A 0.46-mm field of an H&E-stained sentinel lymph node from a breast-cancer patient (whole-slide image), shown at about 10×.
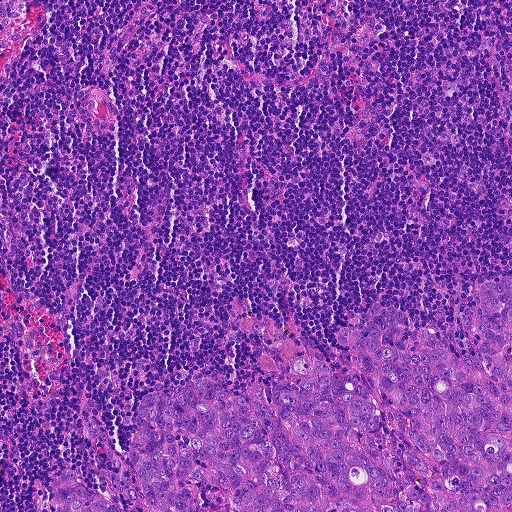
Outlines of two tumour regions, largest first (closed clockwise paths, crop pixels): region 1: (511, 276), (511, 511), (143, 511), (130, 496), (126, 450), (147, 394), (207, 380), (235, 393), (257, 382), (264, 392), (293, 352), (338, 365), (349, 358), (338, 326), (382, 306), (460, 360), (478, 344), (484, 280); region 2: (63, 469), (75, 470), (80, 482), (89, 490), (127, 511), (56, 511), (58, 509), (49, 487), (54, 476).
About 25% of the image area is annotated as tumour.